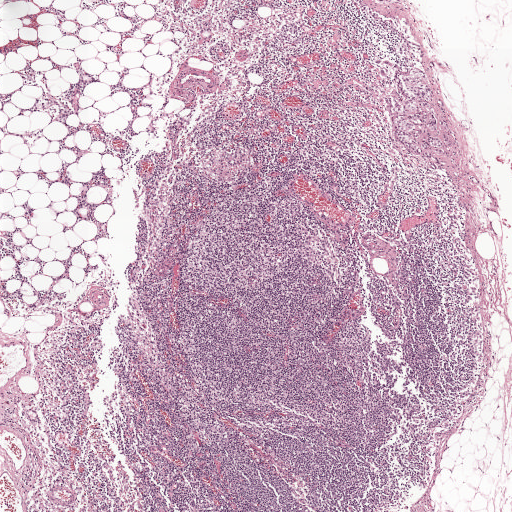
Lymph node section stained with H&E, from a whole-slide image of a breast-cancer sentinel node. Magnification about 2.5×, about 2.0 mm across the frame.
Two metastatic tumour regions, each outlined as a closed clockwise path in crop pixels (x, y), largest first: region 1: (413, 67), (423, 70), (433, 89), (435, 118), (443, 118), (447, 124), (445, 131), (429, 130), (431, 136), (441, 138), (446, 152), (431, 156), (428, 159), (423, 156), (424, 151), (417, 154), (396, 150), (392, 144), (393, 129), (394, 108), (400, 94), (396, 80); region 2: (387, 60), (399, 68), (396, 69), (388, 65), (385, 68), (385, 77), (380, 72), (382, 61).
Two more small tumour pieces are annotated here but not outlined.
Under 5% of this field is tumour.